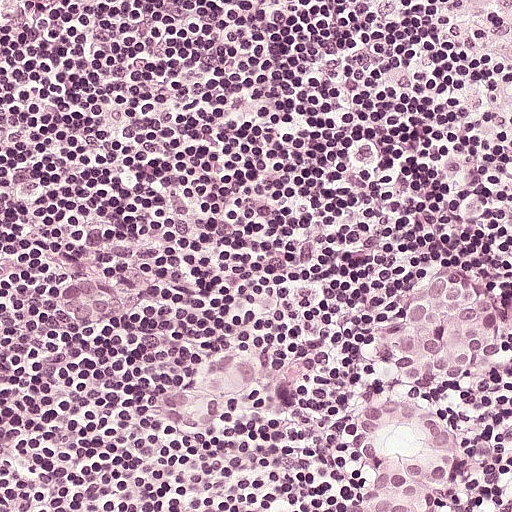
This is a crop of a whole-slide image: an H&E-stained breast-cancer sentinel lymph node section at roughly 20× magnification (the crop spans about 0.25 mm).
Question: Describe where the metastatic carcinoma lies in this crop.
Answer: Three metastatic tumour regions, each outlined as a closed clockwise path in crop pixels (x, y), largest first: region 1: (360, 394), (414, 399), (449, 429), (452, 448), (448, 479), (429, 511), (314, 511), (349, 492), (354, 484), (352, 464), (336, 440), (332, 428); region 2: (419, 262), (429, 262), (454, 272), (475, 287), (496, 320), (497, 337), (486, 358), (462, 370), (434, 394), (423, 394), (369, 366), (364, 356), (364, 342), (388, 312); region 3: (196, 348), (238, 350), (253, 368), (253, 381), (252, 388), (225, 408), (205, 431), (174, 435), (152, 414), (149, 392), (180, 379), (193, 362).
The annotated tumour makes up about 10% of the crop.

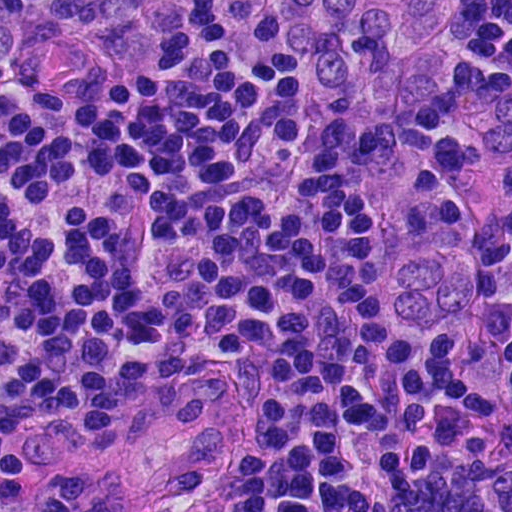
H&E-stained section of a sentinel lymph node (breast cancer), from a whole-slide image, viewed at about 40×: the field is about 0.12 mm across.
Question: Describe where the metastatic carcinoma lies in this crop.
Answer: Outlines of two tumour regions, largest first (closed clockwise paths, crop pixels): region 1: (476, 0), (435, 91), (383, 110), (333, 110), (291, 66), (243, 68), (212, 30), (204, 7), (173, 44), (163, 75), (133, 79), (96, 32), (97, 1); region 2: (0, 0), (11, 0), (21, 10), (25, 42), (21, 73), (0, 88).
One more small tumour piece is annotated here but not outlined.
The annotated tumour makes up about 15% of the crop.

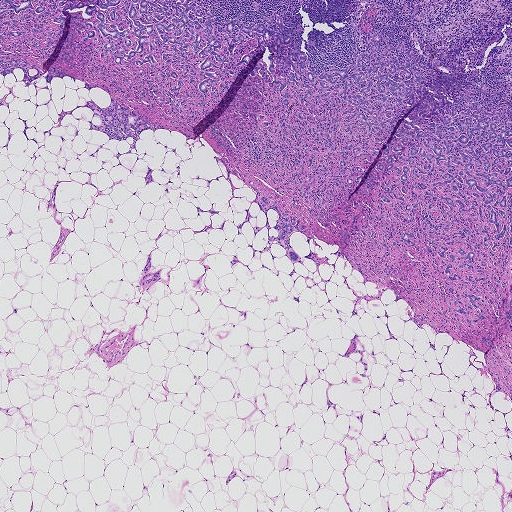
This is a crop of a whole-slide image: an H&E-stained breast-cancer sentinel lymph node section at roughly 2.5× magnification (the crop spans about 1.9 mm).
Question: Describe where the metastatic carcinoma lies in this crop.
Answer: Two metastatic tumour regions, each outlined as a closed clockwise path in crop pixels (x, y), largest first: region 1: (0, 0), (280, 15), (284, 20), (281, 30), (276, 39), (271, 52), (268, 57), (271, 60), (271, 72), (344, 69), (375, 32), (439, 59), (419, 106), (470, 85), (511, 111), (511, 283), (466, 342), (335, 244), (310, 239), (317, 268), (268, 244), (201, 135), (267, 47), (195, 140), (144, 129), (118, 159), (114, 156), (132, 138), (82, 105), (109, 95), (46, 81), (87, 6), (62, 11), (27, 87), (0, 74); region 2: (495, 376), (497, 376), (499, 378), (500, 381), (498, 383), (500, 385), (500, 391), (498, 392), (495, 392), (495, 386), (497, 383), (495, 383), (493, 378).
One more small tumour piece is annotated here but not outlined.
Tumour covers about 30% of the frame.

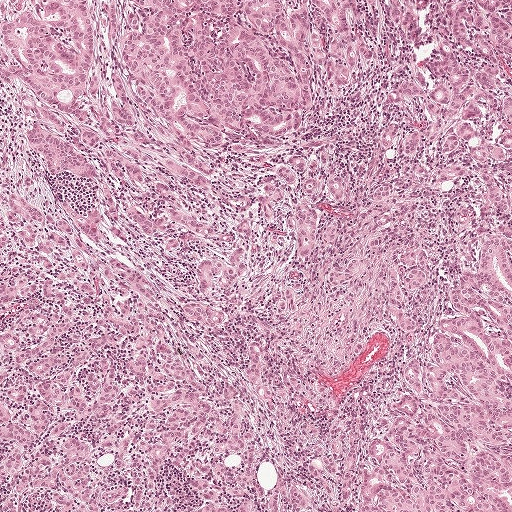
H&E-stained section of a sentinel lymph node (breast cancer), from a whole-slide image, viewed at about 5×: the field is about 1 mm across.
Question: Describe where the metastatic carcinoma lies in this crop.
Answer: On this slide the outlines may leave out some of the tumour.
Boundaries of three metastatic tumour regions, simplified and listed clockwise, largest first: region 1: (135, 0), (358, 0), (354, 39), (362, 64), (346, 89), (315, 75), (311, 124), (296, 142), (268, 153), (247, 146), (210, 152), (173, 132), (122, 64), (130, 28), (125, 12), (138, 5); region 2: (492, 239), (511, 239), (511, 428), (500, 418), (506, 394), (491, 383), (473, 358), (451, 340), (446, 323), (452, 288), (466, 267), (482, 258); region 3: (503, 197), (511, 200), (511, 232), (499, 213), (499, 207).
About 15% of the image area is annotated as tumour.